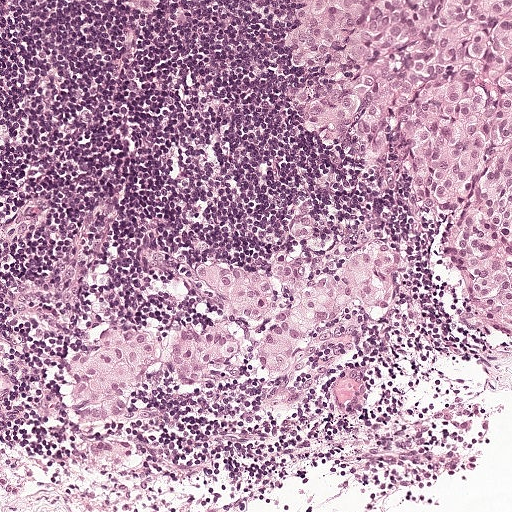
A 0.5-mm field of an H&E-stained sentinel lymph node from a breast-cancer patient (whole-slide image), shown at about 10×.
Question: Where is the metastatic tumour in this field?
Answer: Three metastatic tumour regions, each outlined as a closed clockwise path in crop pixels (x, y), largest first: region 1: (511, 0), (511, 337), (487, 332), (456, 297), (421, 205), (308, 140), (275, 98), (275, 88), (294, 80), (276, 58), (288, 4); region 2: (376, 236), (390, 252), (385, 313), (346, 302), (325, 313), (302, 330), (279, 379), (262, 380), (240, 352), (192, 383), (144, 368), (140, 410), (124, 429), (62, 413), (70, 350), (103, 315), (148, 332), (178, 324), (236, 333), (189, 274), (194, 265), (268, 270), (282, 258), (318, 276); region 3: (114, 0), (153, 0), (148, 7), (140, 7), (129, 7), (122, 6), (114, 1).
About 30% of this field is tumour.